Lymph node section stained with H&E, from a whole-slide image of a breast-cancer sentinel node. Magnification about 10×, about 0.5 mm across the frame.
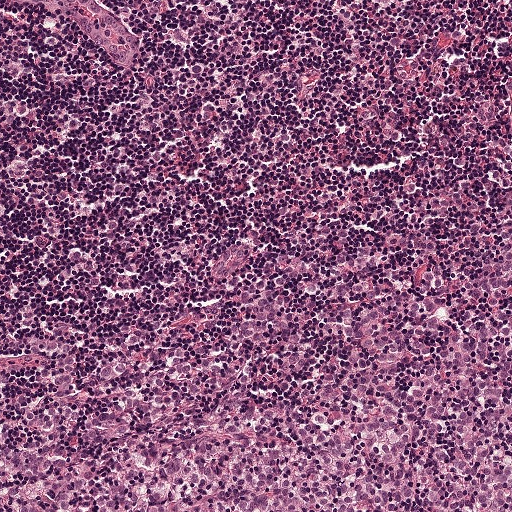
This field holds annotated metastatic tumour.
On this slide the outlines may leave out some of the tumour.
Tumour region outline (a closed clockwise path, crop pixels): (511, 134), (511, 511), (0, 511), (0, 407), (52, 394), (70, 352), (170, 335), (298, 254), (391, 240), (472, 190).
About 45% of the image area is annotated as tumour.